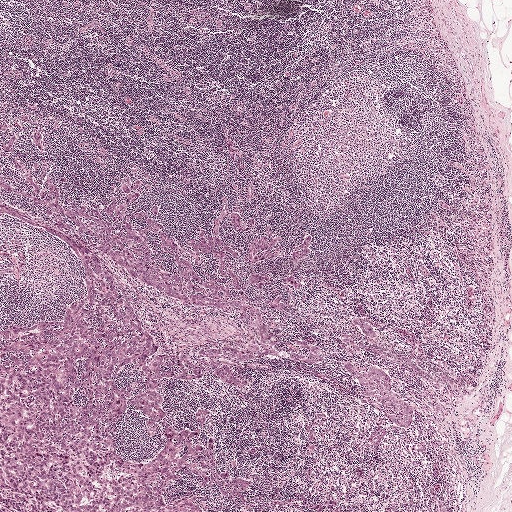
Lymph node section stained with H&E, from a whole-slide image of a breast-cancer sentinel node. Magnification about 2.5×, about 2.0 mm across the frame.
Question: Does this lymph node field contain metastatic tumour?
Answer: Yes.
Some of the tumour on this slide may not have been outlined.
Metastatic tumour outline, simplified to 23 points and listed clockwise in crop pixels (x, y): (74, 246), (102, 259), (155, 346), (117, 387), (169, 353), (205, 365), (203, 377), (170, 380), (151, 425), (127, 414), (119, 449), (142, 462), (168, 429), (190, 425), (250, 480), (244, 503), (178, 469), (162, 490), (194, 493), (206, 511), (0, 511), (0, 329), (83, 296).
About 15% of the image area is annotated as tumour.